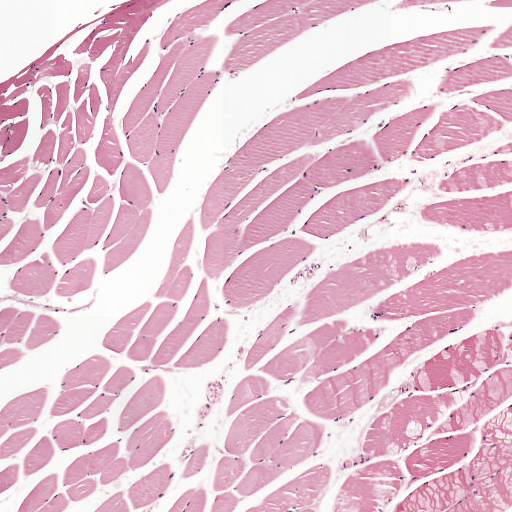
This is a crop of a whole-slide image: an H&E-stained breast-cancer sentinel lymph node section at roughly 5× magnification (the crop spans about 1 mm).